Image:
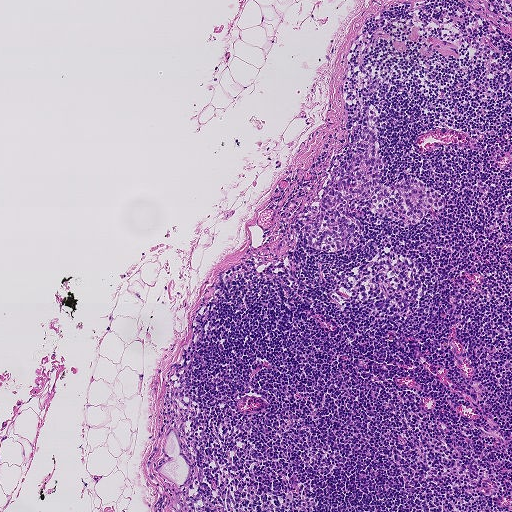
This is a crop of a whole-slide image: an H&E-stained breast-cancer sentinel lymph node section at roughly 5× magnification (the crop spans about 0.93 mm).
Question:
Trace the edge of each tumour region in this crop, as (x, y) pixel points.
Answer:
The outlined metastatic tumour's edge, as a closed clockwise path of 22 points: (371, 104), (379, 114), (380, 181), (387, 187), (415, 177), (442, 191), (445, 204), (408, 227), (385, 216), (373, 224), (367, 211), (350, 252), (314, 250), (306, 240), (306, 221), (319, 210), (327, 170), (338, 161), (350, 169), (351, 148), (363, 153), (357, 144).
About 5% of this field is tumour.